Question: 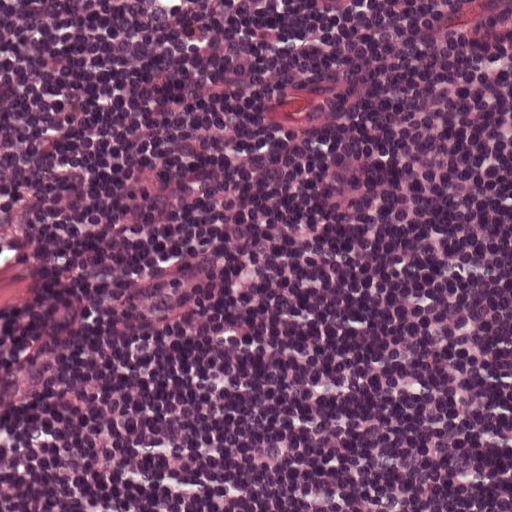
Which magnification is this H&E lymph node field most likely shown at?

Choices:
 (A) about 5×
 (B) about 10×
 (C) about 40×
 (D) about 20×
 (E) about 2.5×

Answer: (D) about 20×
This is a crop of a whole-slide image: an H&E-stained breast-cancer sentinel lymph node section at roughly 20× magnification (the crop spans about 0.25 mm).